Question: 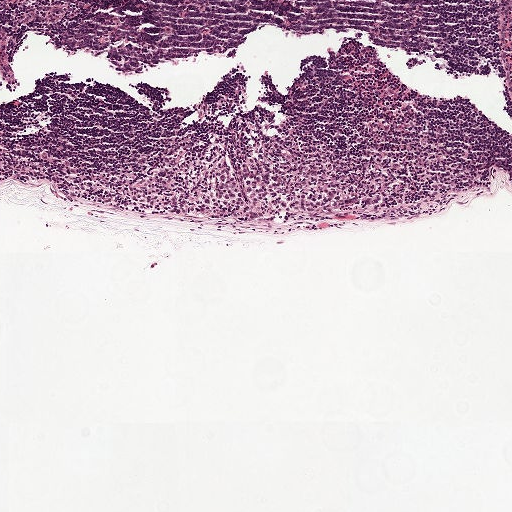
This is a crop of a whole-slide image: an H&E-stained breast-cancer sentinel lymph node section at roughly 5× magnification (the crop spans about 1 mm).
About how much of this crop is taken up by metastatic carcinoma?

Choices:
 (A) none: no tumour is outlined
 (B) about 5% or less
 (C) about 50% or more
 (D) about 10% to 20%
 (E) about 25% to 45%

Answer: (B) about 5% or less
About 5% of the field is tumour.
One metastatic tumour region; its boundary, reduced to 12 corners and listed clockwise: (229, 139), (256, 154), (302, 147), (343, 161), (372, 202), (368, 216), (339, 226), (174, 218), (114, 205), (93, 188), (93, 173), (179, 144).